Question: 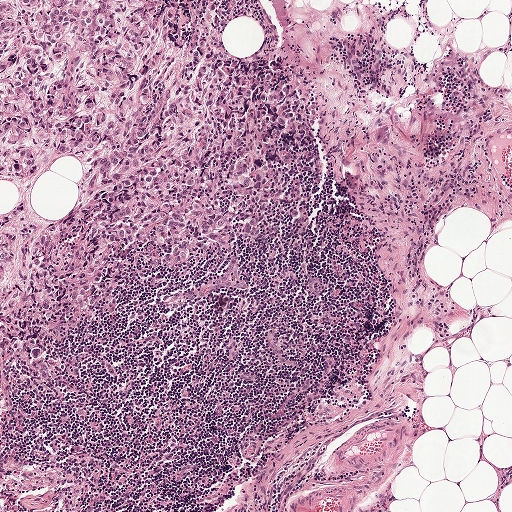
H&E-stained section of a sentinel lymph node (breast cancer), from a whole-slide image, viewed at about 5×: the field is about 1 mm across.
About how much of this crop is taken up by metastatic carcinoma?

Choices:
 (A) about 5% or less
 (B) about 25% to 45%
 (C) about 50% or more
 (D) none: no tumour is outlined
 (E) about 10% to 20%

Answer: (B) about 25% to 45%
About 35% of the field is tumour.
Metastatic tumour outline, simplified to 10 points and listed clockwise in crop pixels (x, y): (0, 0), (178, 0), (234, 68), (300, 94), (314, 138), (306, 204), (234, 276), (121, 306), (84, 357), (1, 399).